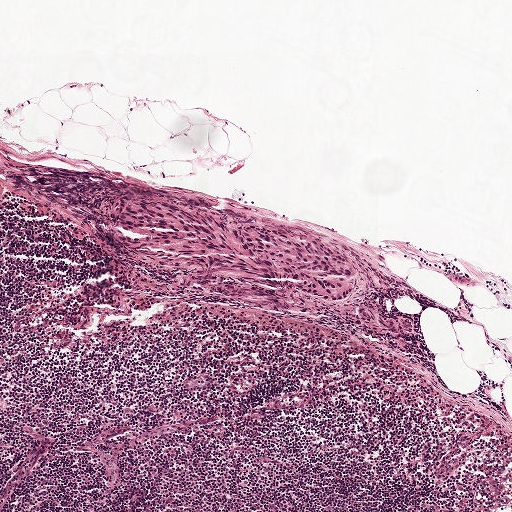
H&E-stained section of a sentinel lymph node (breast cancer), from a whole-slide image, viewed at about 5×: the field is about 1 mm across.
Metastatic tumour outline, simplified to 14 points and listed clockwise in crop pixels (x, y): (107, 184), (184, 184), (261, 218), (279, 218), (321, 237), (350, 265), (346, 299), (318, 309), (296, 309), (246, 305), (194, 290), (152, 266), (115, 232), (96, 190).
Tumour covers about 5% of the frame.